Image:
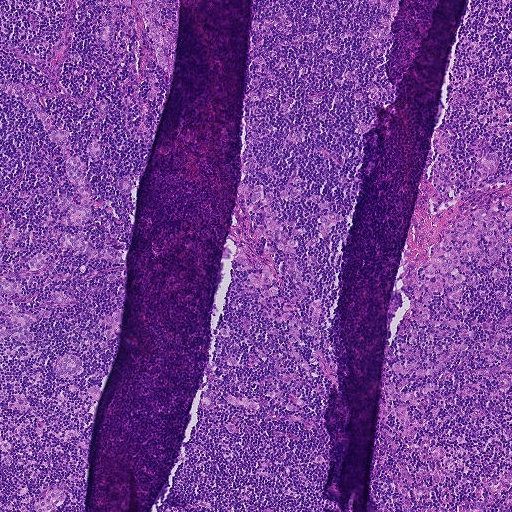
A 0.93-mm field of an H&E-stained sentinel lymph node from a breast-cancer patient (whole-slide image), shown at about 5×.
Question:
Is any metastatic breast cancer visible in this crop?
Answer:
Yes.
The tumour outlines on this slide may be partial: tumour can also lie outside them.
Boundaries of five metastatic tumour regions, simplified and listed clockwise, largest first: region 1: (468, 0), (511, 0), (511, 511), (366, 511), (388, 307); region 2: (0, 0), (182, 0), (173, 80), (138, 186), (121, 337), (93, 351), (81, 378), (103, 390), (99, 404), (61, 378), (45, 350), (0, 339), (0, 274), (24, 265), (48, 199), (69, 193), (42, 123), (0, 90); region 3: (251, 0), (400, 0), (395, 100), (364, 133), (352, 216), (297, 257), (323, 300), (320, 345), (299, 341), (315, 378), (300, 412), (266, 404), (233, 433), (226, 403), (196, 400), (206, 362), (230, 354), (218, 325), (235, 327), (237, 395), (270, 385), (287, 343), (232, 266); region 4: (50, 488), (59, 488), (64, 496), (84, 503), (88, 511), (24, 511), (30, 499); region 5: (0, 431), (12, 441), (10, 451), (0, 455).
About 55% of the image area is annotated as tumour.